This is a crop of a whole-slide image: an H&E-stained breast-cancer sentinel lymph node section at roughly 2.5× magnification (the crop spans about 1.9 mm).
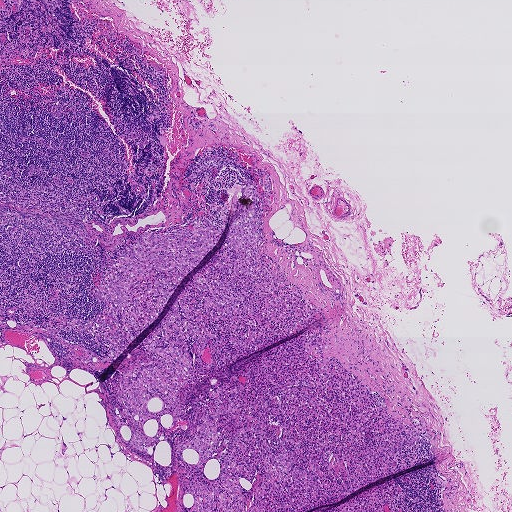
Question: Is any metastatic breast cancer visible in this crop?
Answer: Yes.
Boundaries of three metastatic tumour regions, simplified and listed clockwise, largest first: region 1: (251, 182), (257, 268), (323, 316), (184, 395), (328, 321), (324, 357), (419, 441), (403, 468), (302, 511), (186, 511), (195, 472), (176, 447), (200, 410), (170, 427), (162, 416), (144, 454), (112, 418), (125, 419), (118, 373), (151, 363), (142, 346), (226, 242); region 2: (193, 219), (222, 225), (214, 245), (178, 282), (156, 318), (130, 339), (124, 331), (119, 311), (95, 299), (93, 289), (97, 284), (106, 280), (112, 264), (139, 237), (149, 233), (171, 233); region 3: (394, 479), (401, 490), (400, 498), (394, 504), (398, 511), (324, 511).
Tumour covers about 20% of the frame.